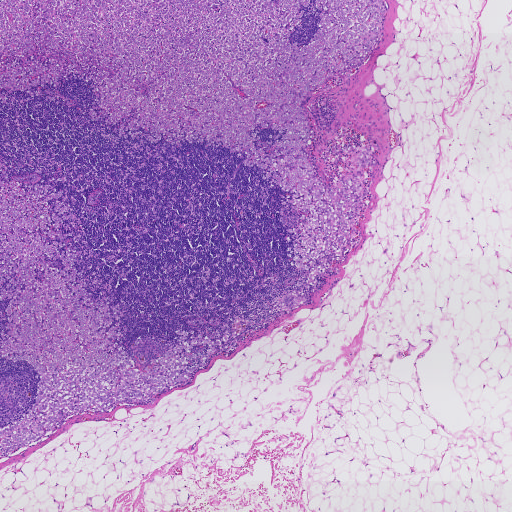
A 1.9-mm field of an H&E-stained sentinel lymph node from a breast-cancer patient (whole-slide image), shown at about 2.5×.
Three metastatic tumour regions, each outlined as a closed clockwise path in crop pixels (x, y), largest first: region 1: (0, 0), (385, 0), (376, 49), (302, 101), (324, 183), (354, 146), (374, 150), (354, 247), (309, 286), (287, 255), (304, 215), (246, 154), (122, 138), (114, 130), (136, 110), (94, 120), (94, 83), (72, 72), (27, 89), (29, 100), (2, 88); region 2: (0, 157), (11, 180), (63, 190), (48, 202), (73, 212), (63, 231), (76, 240), (64, 246), (78, 254), (87, 290), (122, 307), (106, 332), (120, 325), (135, 368), (179, 344), (176, 330), (194, 330), (186, 340), (228, 338), (152, 404), (73, 415), (3, 457); region 3: (287, 295), (293, 295), (299, 297), (298, 302), (291, 307), (285, 307), (280, 303), (281, 300).
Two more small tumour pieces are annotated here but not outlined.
About 30% of the image area is annotated as tumour.